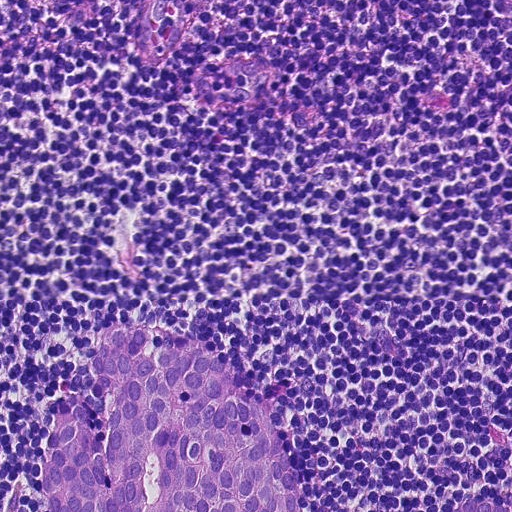
This is a crop of a whole-slide image: an H&E-stained breast-cancer sentinel lymph node section at roughly 20× magnification (the crop spans about 0.23 mm).
Outlines of two tumour regions, largest first (closed clockwise paths, crop pixels): region 1: (132, 320), (163, 324), (244, 373), (290, 458), (300, 511), (51, 511), (40, 492), (40, 460), (51, 398), (81, 388), (102, 330); region 2: (472, 496), (498, 500), (511, 510), (511, 511), (448, 511), (450, 510).
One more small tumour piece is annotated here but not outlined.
The annotated tumour makes up about 15% of the crop.